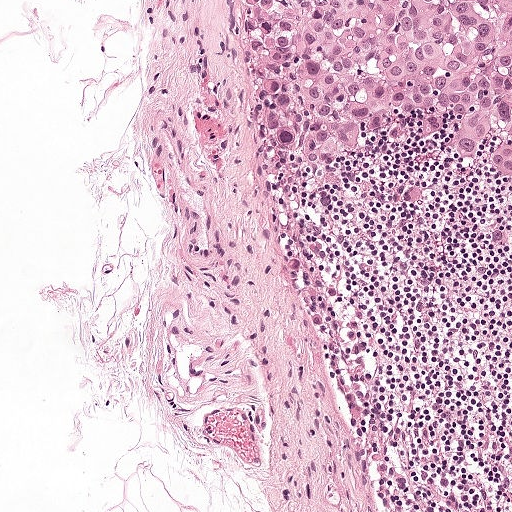
A 0.5-mm field of an H&E-stained sentinel lymph node from a breast-cancer patient (whole-slide image), shown at about 10×.
Metastatic tumour outline, simplified to 10 points and listed clockwise in crop pixels (x, y): (511, 0), (511, 219), (444, 143), (396, 112), (376, 118), (334, 163), (251, 186), (227, 182), (214, 152), (212, 2).
Tumour covers about 20% of the frame.